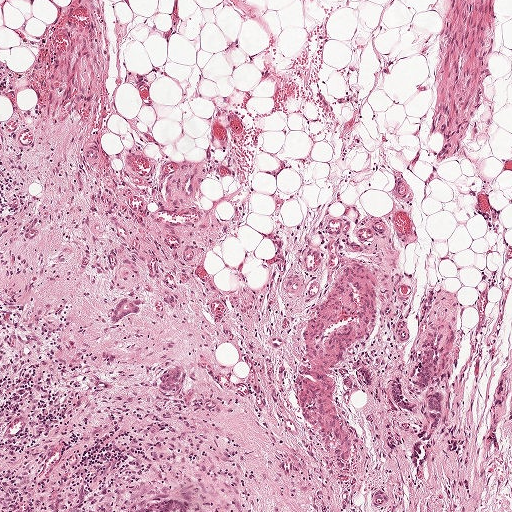
Lymph node section stained with H&E, from a whole-slide image of a breast-cancer sentinel node. Magnification about 5×, about 1 mm across the frame.
Boundaries of four metastatic tumour regions, simplified and listed clockwise, largest first: region 1: (424, 362), (435, 365), (434, 374), (432, 380), (433, 388), (434, 390), (442, 391), (444, 398), (444, 430), (436, 434), (432, 432), (432, 425), (427, 418), (428, 404), (425, 396), (411, 388), (409, 384), (409, 373), (413, 368); region 2: (128, 297), (137, 302), (141, 307), (141, 314), (140, 317), (134, 318), (114, 326), (110, 325), (110, 318), (116, 302); region 3: (162, 500), (181, 500), (181, 501), (190, 502), (213, 511), (132, 511), (140, 508), (146, 506), (150, 504), (154, 504), (155, 503), (158, 502), (159, 501); region 4: (392, 379), (400, 379), (400, 390), (412, 404), (414, 414), (400, 409), (392, 403), (387, 388).
The annotated tumour makes up under 5% of the crop.